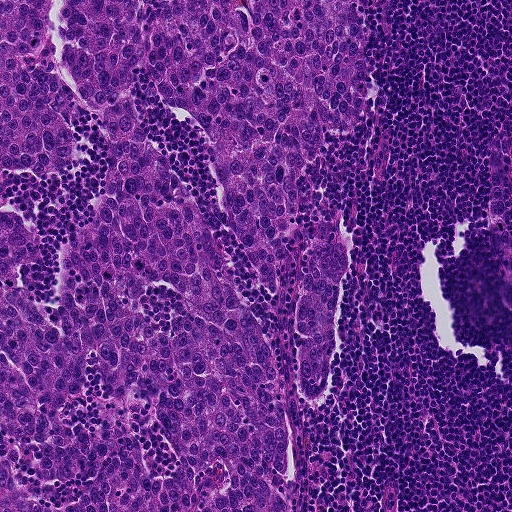
A 0.46-mm field of an H&E-stained sentinel lymph node from a breast-cancer patient (whole-slide image), shown at about 10×.
Boundaries of two metastatic tumour regions, simplified and listed clockwise, largest first: region 1: (0, 0), (359, 0), (366, 126), (325, 150), (304, 191), (306, 214), (329, 215), (348, 258), (322, 394), (299, 396), (298, 239), (273, 294), (236, 236), (200, 121), (158, 98), (140, 66), (130, 86), (274, 358), (294, 511), (0, 511); region 2: (511, 110), (511, 292), (493, 237), (489, 196), (489, 156).
Tumour covers about 60% of the frame.